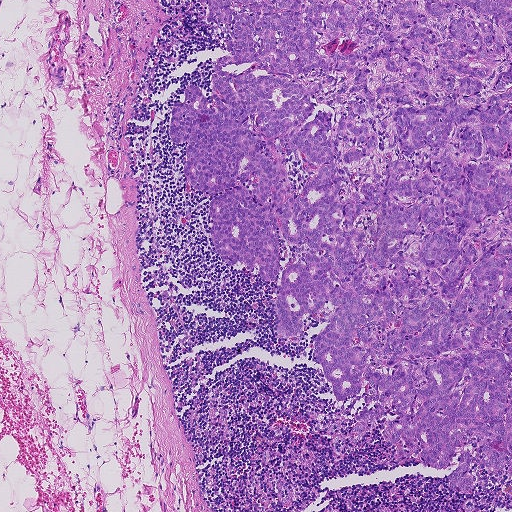
A 0.93-mm field of an H&E-stained sentinel lymph node from a breast-cancer patient (whole-slide image), shown at about 5×.
One metastatic tumour region; its boundary, reduced to 22 corners and listed clockwise: (511, 0), (511, 481), (453, 493), (459, 459), (393, 461), (382, 416), (334, 452), (331, 421), (351, 428), (366, 403), (336, 403), (313, 362), (329, 322), (279, 338), (276, 279), (216, 254), (209, 194), (170, 140), (181, 91), (206, 98), (228, 52), (207, 7).
Tumour covers about 45% of the frame.